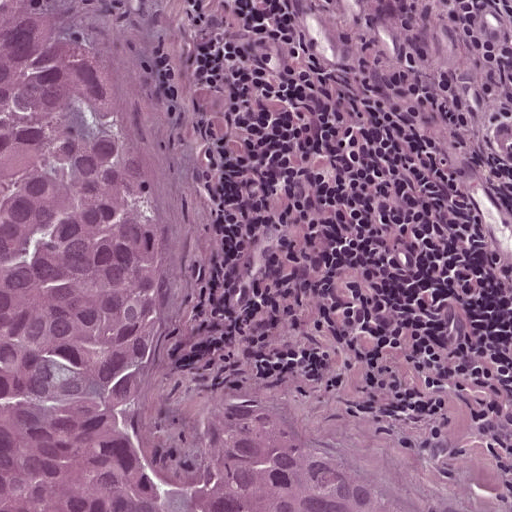
A 0.25-mm field of an H&E-stained sentinel lymph node from a breast-cancer patient (whole-slide image), shown at about 20×.
One metastatic tumour region; its boundary, reduced to 8 corners and listed clockwise: (0, 0), (154, 0), (208, 173), (176, 337), (220, 406), (304, 414), (480, 511), (0, 511).
The annotated tumour makes up about 45% of the crop.